Image:
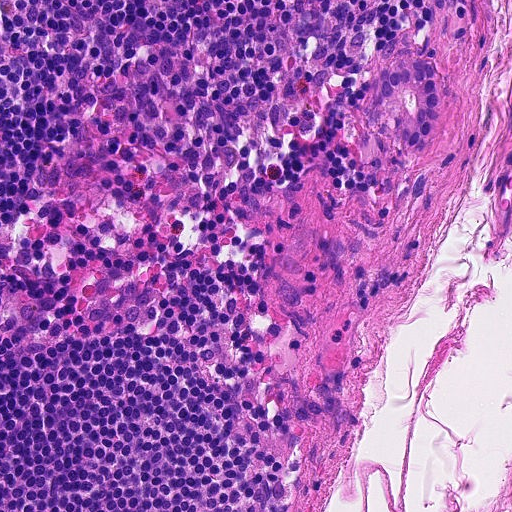
A 0.23-mm field of an H&E-stained sentinel lymph node from a breast-cancer patient (whole-slide image), shown at about 20×.
Question:
Does this lymph node field contain metastatic tumour?
Answer:
Yes.
One metastatic tumour region; its boundary, reduced to 12 corners and listed clockwise: (420, 53), (433, 64), (441, 79), (439, 130), (430, 145), (416, 152), (399, 151), (384, 144), (370, 132), (365, 114), (378, 66), (403, 55).
Under 5% of the image area is annotated as tumour.